Lymph node section stained with H&E, from a whole-slide image of a breast-cancer sentinel node. Magnification about 20×, about 0.25 mm across the frame.
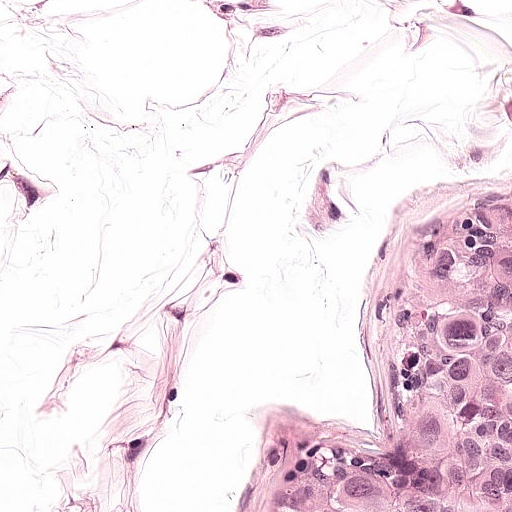
Tumour region outline (a closed clockwise path, crop pixels): (511, 167), (511, 511), (256, 511), (262, 482), (284, 452), (380, 394), (401, 353), (404, 314), (430, 244).
About 15% of this field is tumour.